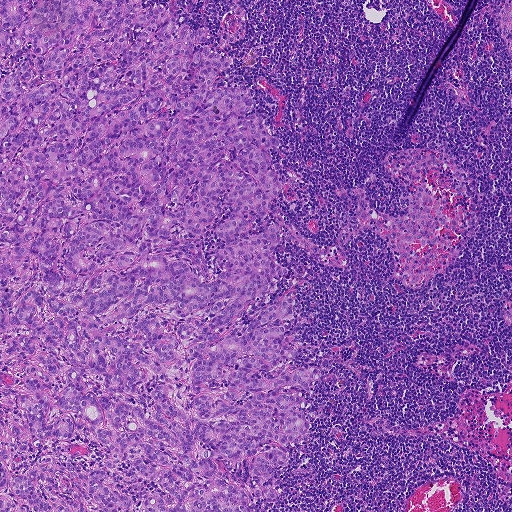
Lymph node section stained with H&E, from a whole-slide image of a breast-cancer sentinel node. Magnification about 5×, about 0.93 mm across the frame.
The outlined metastatic tumour's edge, as a closed clockwise path of 24 points: (0, 0), (173, 0), (280, 140), (280, 192), (247, 237), (281, 226), (273, 253), (290, 271), (232, 330), (290, 292), (302, 314), (275, 325), (309, 345), (274, 374), (338, 378), (310, 396), (288, 389), (311, 403), (312, 428), (284, 448), (282, 496), (251, 499), (262, 511), (0, 511).
The annotated tumour makes up about 55% of the crop.